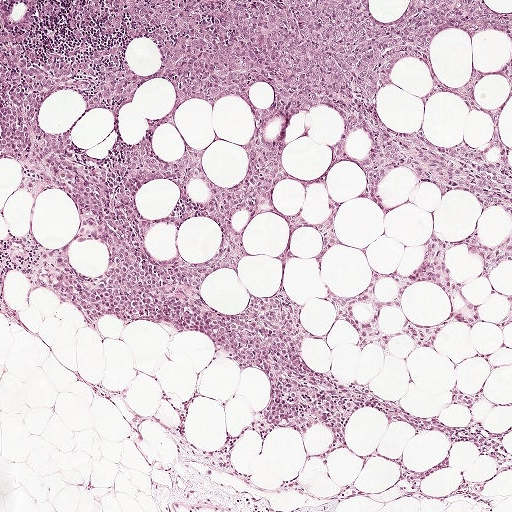
H&E-stained section of a sentinel lymph node (breast cancer), from a whole-slide image, viewed at about 5×: the field is about 1 mm across.
Metastatic tumour is annotated in this field.
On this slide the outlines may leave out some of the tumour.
Boundaries of two metastatic tumour regions, simplified and listed clockwise, largest first: region 1: (0, 0), (511, 14), (511, 42), (428, 51), (449, 87), (492, 76), (491, 111), (511, 58), (511, 323), (385, 357), (335, 323), (326, 285), (406, 277), (434, 226), (510, 234), (404, 170), (383, 220), (334, 166), (342, 245), (319, 270), (291, 234), (284, 290), (327, 339), (309, 369), (450, 428), (476, 349), (509, 345), (473, 415), (511, 426), (511, 473), (364, 406), (332, 450), (250, 433), (267, 380), (202, 333), (34, 285), (77, 211), (1, 160); region 2: (495, 403), (511, 403), (511, 409), (502, 406), (497, 408), (493, 407).
Region 1 encloses 23 non-tumour holes totalling about 25% of its area.
About 40% of the image area is annotated as tumour.